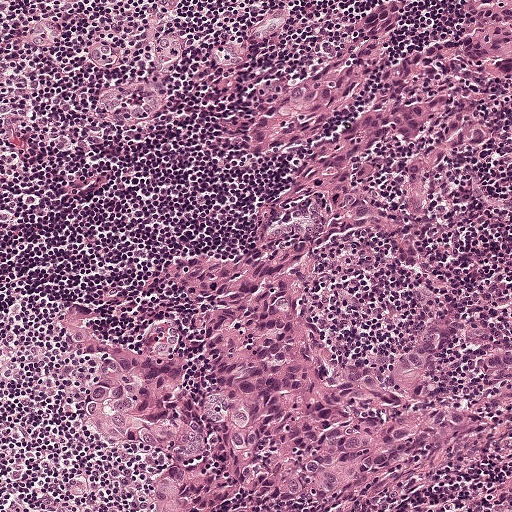
Lymph node section stained with H&E, from a whole-slide image of a breast-cancer sentinel node. Magnification about 10×, about 0.5 mm across the frame.
Tumour region outline (a closed clockwise path, crop pixels): (459, 0), (511, 0), (511, 419), (314, 501), (147, 511), (136, 486), (151, 457), (74, 424), (80, 364), (46, 338), (48, 318), (72, 305), (122, 345), (156, 265), (244, 246), (276, 166), (241, 134), (376, 4), (398, 10), (392, 54), (453, 29).
About 55% of the image area is annotated as tumour.